Image:
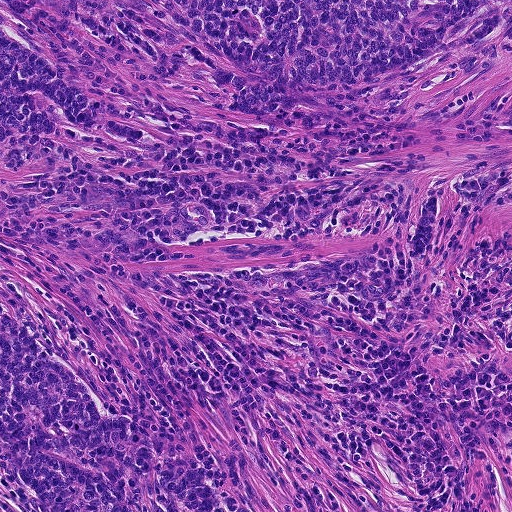
A 0.46-mm field of an H&E-stained sentinel lymph node from a breast-cancer patient (whole-slide image), shown at about 10×.
Question:
Is any metastatic breast cancer visible in this crop?
Answer:
Yes.
Outlines of three tumour regions, largest first (closed clockwise paths, crop pixels): region 1: (0, 0), (511, 0), (511, 71), (435, 68), (353, 96), (356, 132), (342, 166), (362, 196), (332, 218), (188, 236), (2, 220); region 2: (0, 296), (29, 328), (119, 395), (186, 432), (206, 464), (223, 511), (0, 511); region 3: (437, 192), (437, 218), (432, 237), (425, 251), (411, 257), (410, 245), (413, 229), (425, 200).
The annotated tumour makes up about 45% of the crop.

Image:
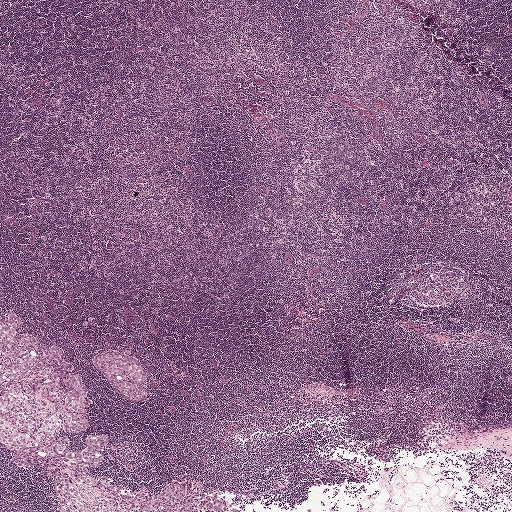
A 2.0-mm field of an H&E-stained sentinel lymph node from a breast-cancer patient (whole-slide image), shown at about 2.5×.
Question:
Is any metastatic breast cancer visible in this crop?
Answer:
Yes.
Boundaries of two metastatic tumour regions, simplified and listed clockwise, largest first: region 1: (11, 311), (21, 334), (63, 349), (88, 388), (88, 430), (65, 434), (77, 453), (93, 436), (108, 437), (106, 465), (91, 469), (90, 477), (108, 478), (129, 495), (195, 482), (244, 511), (58, 511), (57, 486), (16, 469), (0, 446), (0, 315), (7, 321); region 2: (118, 351), (136, 357), (149, 378), (147, 383), (144, 384), (149, 393), (149, 399), (139, 403), (132, 403), (116, 394), (102, 373), (93, 366), (93, 356), (101, 353).
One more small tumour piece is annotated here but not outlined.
About 5% of the image area is annotated as tumour.

Image:
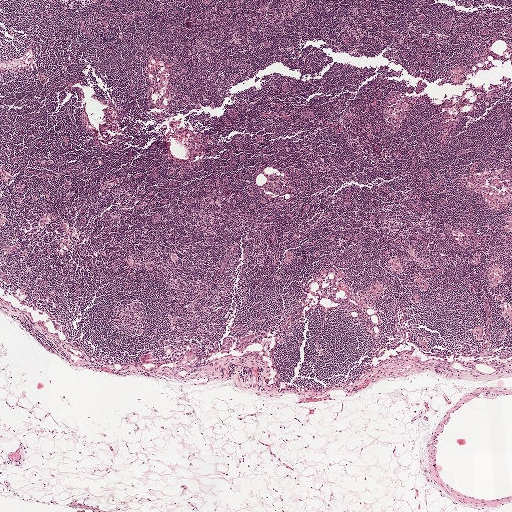
H&E-stained section of a sentinel lymph node (breast cancer), from a whole-slide image, viewed at about 2.5×: the field is about 2.0 mm across.
Question:
Is any metastatic breast cancer visible in this crop?
Answer:
No, this field holds no outlined metastasis.

Image:
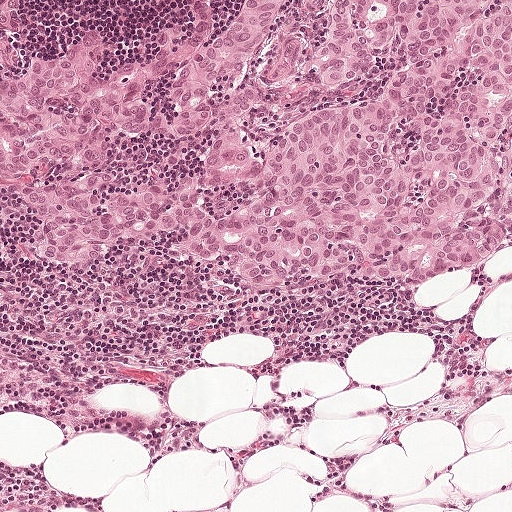
H&E-stained section of a sentinel lymph node (breast cancer), from a whole-slide image, viewed at about 10×: the field is about 0.5 mm across.
Question:
Is any metastatic breast cancer visible in this crop?
Answer:
Yes.
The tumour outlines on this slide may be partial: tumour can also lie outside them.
Metastatic tumour outline, simplified to 13 points and listed clockwise in crop pixels (x, y): (511, 0), (511, 246), (415, 285), (342, 277), (266, 288), (174, 260), (185, 237), (172, 194), (202, 168), (204, 144), (169, 124), (165, 88), (236, 2).
The annotated tumour makes up about 35% of the crop.